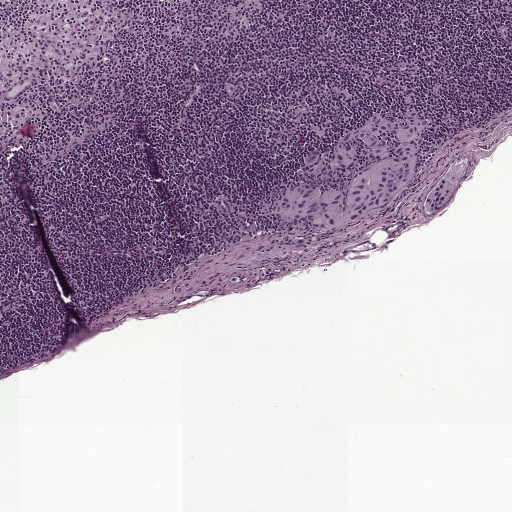
Lymph node section stained with H&E, from a whole-slide image of a breast-cancer sentinel node. Magnification about 5×, about 1 mm across the frame.
Boundaries of two metastatic tumour regions, simplified and listed clockwise, largest first: region 1: (415, 108), (419, 116), (432, 118), (422, 133), (424, 144), (419, 147), (414, 177), (394, 205), (363, 222), (329, 229), (307, 225), (307, 218), (296, 224), (263, 217), (256, 208), (278, 198), (308, 150), (320, 150), (320, 159), (330, 158), (341, 138), (380, 114), (403, 119); region 2: (462, 159), (465, 166), (455, 186), (452, 198), (435, 212), (423, 209), (424, 198), (448, 172), (454, 162).
About 5% of this field is tumour.